This is a crop of a whole-slide image: an H&E-stained breast-cancer sentinel lymph node section at roughly 10× magnification (the crop spans about 0.5 mm).
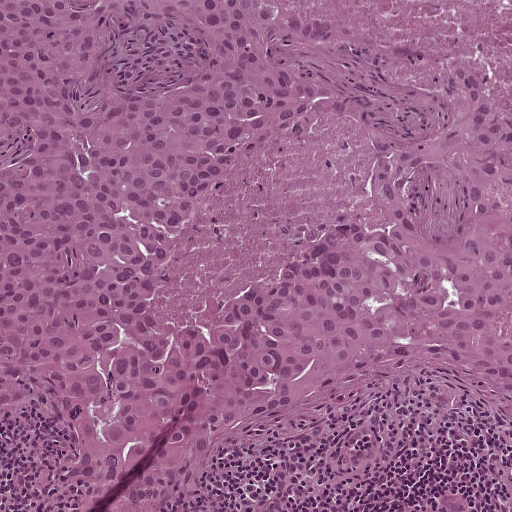
Question: Describe where the metastatic carcinoma lies in this crop.
Answer: Boundaries of two metastatic tumour regions, simplified and listed clockwise, largest first: region 1: (0, 0), (511, 0), (511, 414), (450, 377), (405, 382), (256, 426), (224, 447), (178, 511), (61, 511), (53, 435), (0, 430); region 2: (437, 491), (466, 498), (473, 511), (395, 511), (403, 509).
About 85% of this field is tumour.